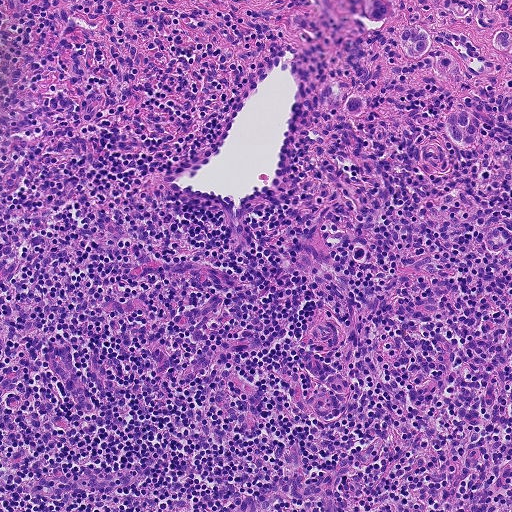
H&E-stained section of a sentinel lymph node (breast cancer), from a whole-slide image, viewed at about 10×: the field is about 0.46 mm across.
Outlines of two tumour regions, largest first (closed clockwise paths, crop pixels): region 1: (406, 28), (419, 28), (430, 35), (432, 48), (444, 52), (456, 60), (459, 73), (446, 77), (434, 70), (429, 56), (415, 62), (403, 56), (398, 44), (398, 39); region 2: (462, 111), (473, 118), (482, 128), (481, 141), (471, 150), (458, 148), (450, 136), (445, 124), (450, 112).
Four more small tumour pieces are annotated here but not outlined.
Tumour covers under 5% of the frame.